Question: 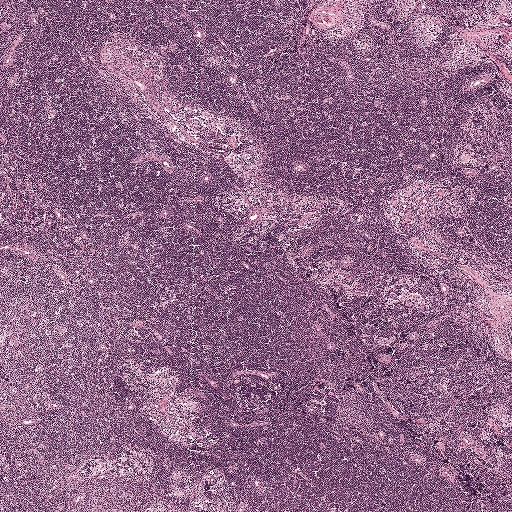
This is a crop of a whole-slide image: an H&E-stained breast-cancer sentinel lymph node section at roughly 2.5× magnification (the crop spans about 2.0 mm).
Roughly what share of this field is metastatic tumour?

Choices:
 (A) about 50% or more
 (B) about 25% to 45%
 (C) none: no tumour is outlined
 (D) about 5% or less
 (E) about 10% to 20%

Answer: (C) none: no tumour is outlined
No metastatic tumour is outlined in this field.